Image:
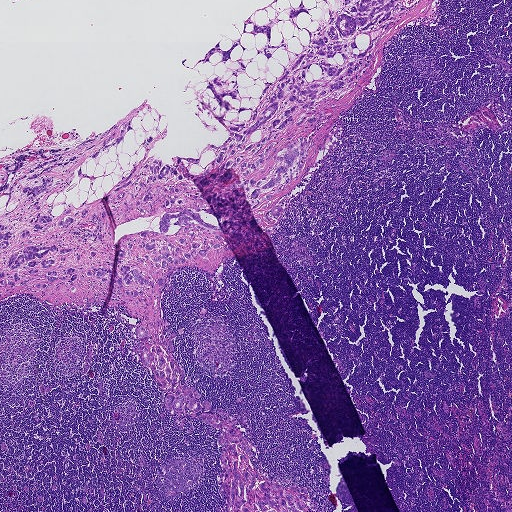
This is a crop of a whole-slide image: an H&E-stained breast-cancer sentinel lymph node section at roughly 2.5× magnification (the crop spans about 1.9 mm).
Question:
Describe where the metastatic carcinoma lies in this crop.
Answer:
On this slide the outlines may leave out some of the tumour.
Metastatic tumour outline, simplified to 39 points and listed clockwise in crop pixels (x, y): (300, 0), (312, 32), (325, 0), (433, 0), (271, 248), (161, 290), (182, 384), (316, 511), (225, 511), (224, 431), (167, 411), (123, 306), (2, 299), (0, 158), (130, 120), (119, 144), (83, 162), (95, 179), (77, 176), (80, 163), (47, 196), (57, 216), (145, 137), (168, 165), (228, 138), (199, 100), (218, 115), (203, 91), (239, 65), (181, 60), (239, 38), (231, 61), (253, 58), (223, 100), (254, 107), (287, 64), (247, 21), (278, 12), (291, 60).
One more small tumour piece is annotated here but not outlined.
The annotated tumour makes up about 25% of the crop.